A 0.93-mm field of an H&E-stained sentinel lymph node from a breast-cancer patient (whole-slide image), shown at about 5×.
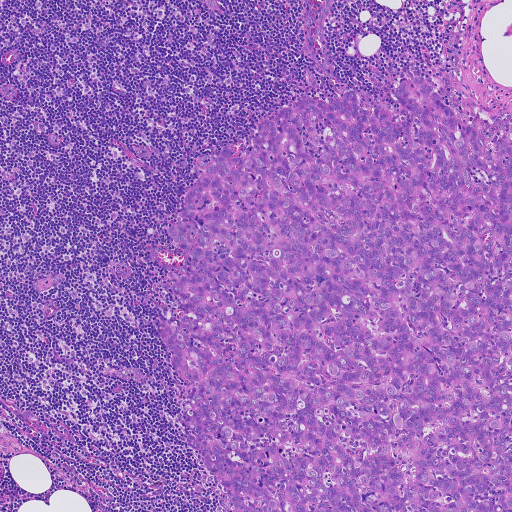
Tumour region outline (a closed clockwise path, crop pixels): (404, 78), (431, 84), (498, 161), (494, 142), (511, 145), (511, 511), (222, 511), (159, 330), (184, 312), (170, 285), (187, 255), (167, 229), (225, 147), (246, 155), (259, 123), (300, 96), (348, 88), (365, 111), (385, 103), (410, 122).
Tumour covers about 50% of the frame.